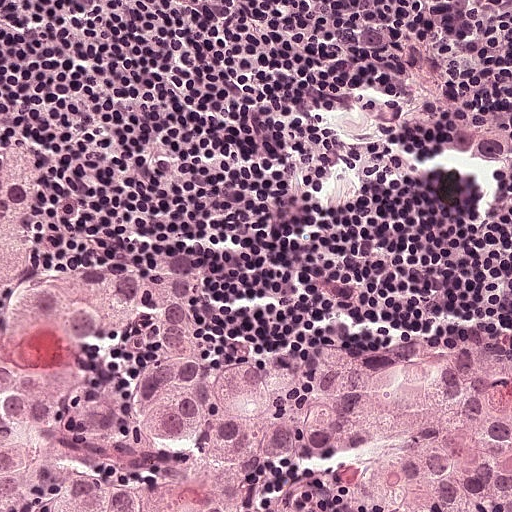
A 0.25-mm field of an H&E-stained sentinel lymph node from a breast-cancer patient (whole-slide image), shown at about 20×.
Metastatic tumour is annotated in this field.
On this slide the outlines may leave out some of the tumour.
Boundaries of two metastatic tumour regions, simplified and listed clockwise, largest first: region 1: (30, 142), (42, 170), (42, 248), (20, 284), (123, 256), (147, 272), (165, 252), (196, 249), (192, 300), (216, 361), (434, 337), (455, 346), (466, 322), (511, 333), (511, 511), (0, 511), (0, 145); region 2: (451, 118), (497, 125), (511, 143), (511, 153), (500, 166), (455, 160), (444, 137).
About 40% of the image area is annotated as tumour.